H&E-stained section of a sentinel lymph node (breast cancer), from a whole-slide image, viewed at about 20×: the field is about 0.25 mm across.
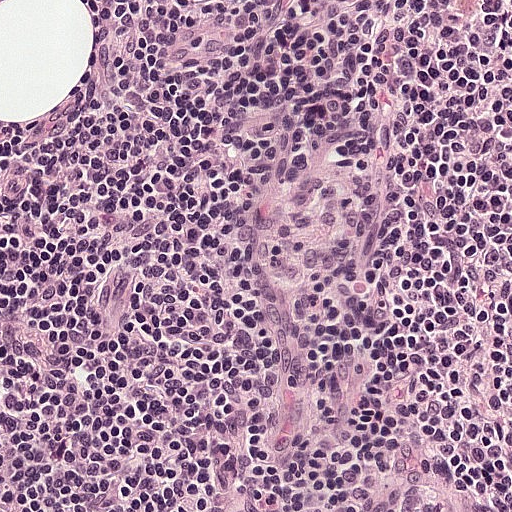
Question: Is there metastatic carcinoma in this field?
Answer: No, this field holds no outlined metastasis.